Question: 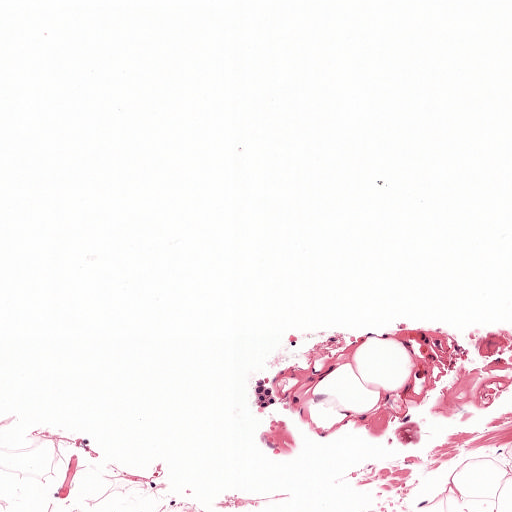
This is a crop of a whole-slide image: an H&E-stained breast-cancer sentinel lymph node section at roughly 10× magnification (the crop spans about 0.5 mm).
Roughly what share of this field is metastatic tumour?

Choices:
 (A) about 50% or more
 (B) none: no tumour is outlined
 (C) about 25% to 45%
 (D) about 5% or less
 (E) about 10% to 20%

Answer: (D) about 5% or less
Tumour region outline (a closed clockwise path, crop pixels): (260, 378), (270, 383), (278, 403), (270, 414), (262, 415), (252, 405), (255, 383).
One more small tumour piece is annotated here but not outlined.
Under 5% of the field is tumour.